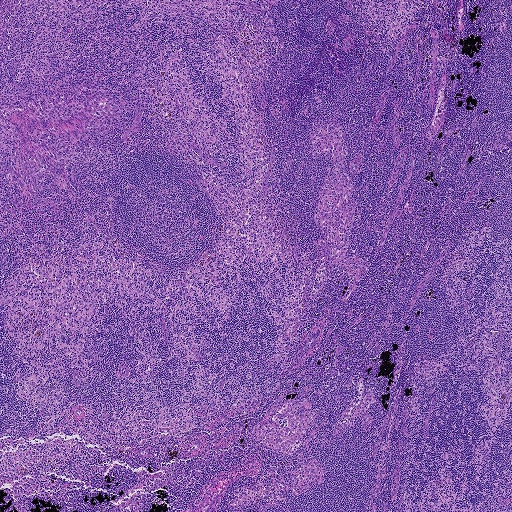
H&E-stained section of a sentinel lymph node (breast cancer), from a whole-slide image, viewed at about 2.5×: the field is about 1.9 mm across.